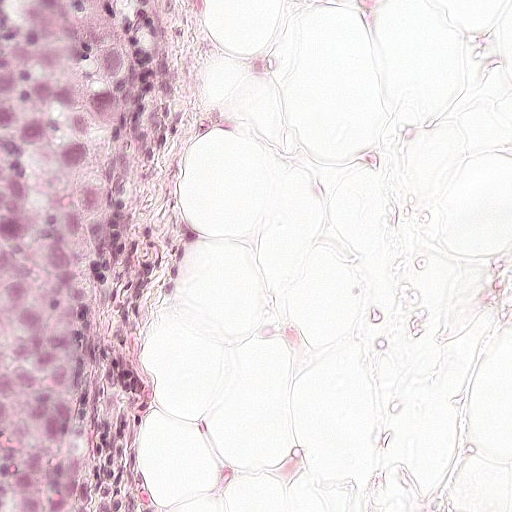
A 0.25-mm field of an H&E-stained sentinel lymph node from a breast-cancer patient (whole-slide image), shown at about 20×.
This field holds annotated metastatic tumour.
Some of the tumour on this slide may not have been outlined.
The outlined metastatic tumour's edge, as a closed clockwise path of 6 points: (0, 0), (180, 0), (146, 174), (121, 394), (122, 508), (0, 511).
The annotated tumour makes up about 30% of the crop.